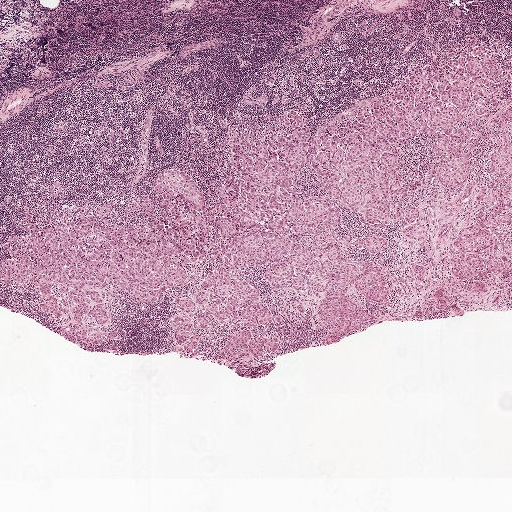
A 2.0-mm field of an H&E-stained sentinel lymph node from a breast-cancer patient (whole-slide image), shown at about 2.5×.
Metastatic tumour is annotated in this field.
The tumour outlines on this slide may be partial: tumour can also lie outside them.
Outlines of four tumour regions, largest first (closed clockwise paths, crop pixels): region 1: (426, 68), (455, 71), (469, 81), (470, 98), (461, 121), (469, 132), (464, 144), (470, 176), (452, 189), (442, 187), (433, 174), (437, 138), (404, 140), (400, 161), (408, 190), (402, 197), (393, 193), (393, 211), (383, 224), (359, 221), (322, 186), (308, 152), (318, 136); region 2: (333, 243), (340, 255), (370, 256), (386, 269), (388, 286), (383, 299), (372, 302), (353, 285), (345, 293), (357, 310), (376, 316), (373, 320), (332, 336), (316, 308), (324, 293), (310, 289), (326, 279), (304, 273), (303, 288), (280, 289), (264, 280), (264, 270), (273, 263), (306, 246); region 3: (470, 225), (491, 230), (495, 236), (495, 241), (492, 246), (482, 250), (480, 256), (483, 258), (508, 256), (511, 261), (511, 270), (506, 274), (497, 276), (462, 276), (455, 274), (452, 270), (447, 246), (452, 238); region 4: (511, 106), (511, 207), (508, 213), (503, 213), (496, 212), (490, 207), (492, 201), (491, 189), (494, 181), (490, 156), (493, 148), (499, 142), (497, 126), (502, 111).
The annotated tumour makes up about 10% of the crop.